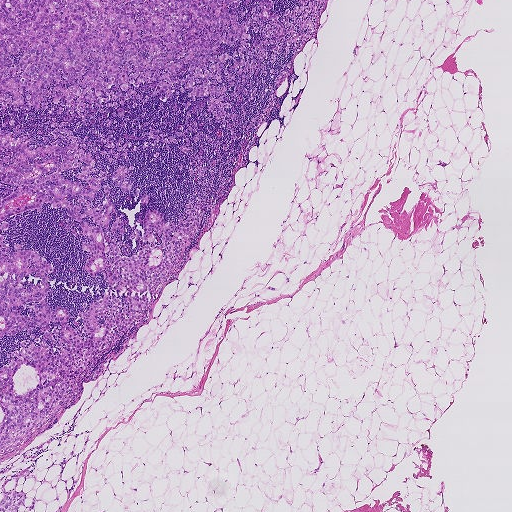
H&E-stained section of a sentinel lymph node (breast cancer), from a whole-slide image, viewed at about 2.5×: the field is about 1.9 mm across.
Metastatic tumour is annotated in this field.
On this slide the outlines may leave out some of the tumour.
Outlines of two tumour regions, largest first (closed clockwise paths, crop pixels): region 1: (0, 0), (329, 0), (247, 164), (136, 340), (105, 356), (58, 424), (3, 460); region 2: (16, 474), (19, 475), (16, 482), (16, 490), (22, 489), (27, 493), (25, 504), (29, 505), (34, 497), (35, 511), (0, 511), (0, 488), (2, 484), (7, 490), (11, 489).
Region 1 encloses three non-tumour holes totalling about 10% of its area.
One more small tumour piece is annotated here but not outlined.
The annotated tumour makes up about 30% of the crop.